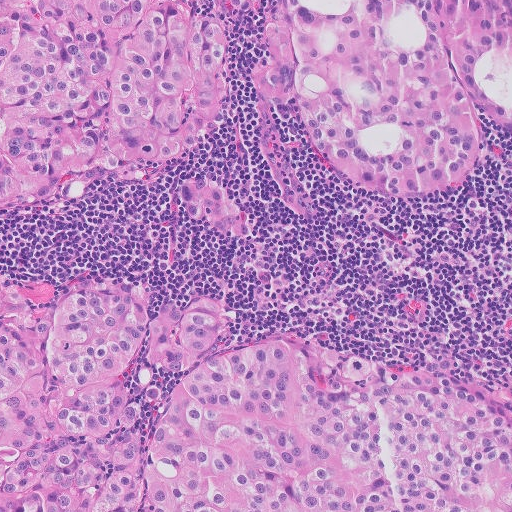
This is a crop of a whole-slide image: an H&E-stained breast-cancer sentinel lymph node section at roughly 10× magnification (the crop spans about 0.51 mm).
Three metastatic tumour regions, each outlined as a closed clockwise path in crop pixels (x, y), largest first: region 1: (0, 254), (216, 288), (266, 322), (320, 334), (481, 402), (511, 431), (511, 511), (0, 511); region 2: (0, 0), (511, 0), (511, 140), (479, 154), (442, 199), (332, 187), (244, 24), (256, 76), (242, 132), (198, 166), (136, 191), (0, 207); region 3: (212, 171), (246, 194), (262, 239), (232, 242), (202, 232), (174, 198), (187, 175).
Tumour covers about 70% of the frame.